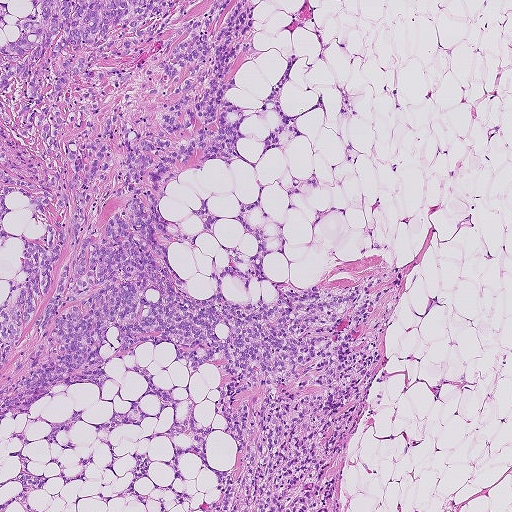
This is a crop of a whole-slide image: an H&E-stained breast-cancer sentinel lymph node section at roughly 5× magnification (the crop spans about 0.93 mm).
Metastatic tumour is annotated in this field.
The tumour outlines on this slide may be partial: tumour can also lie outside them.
The outlined metastatic tumour's edge, as a closed clockwise path of 24 points: (0, 0), (254, 0), (225, 94), (241, 107), (297, 59), (280, 99), (306, 136), (254, 167), (187, 168), (159, 210), (196, 232), (189, 207), (233, 216), (255, 178), (278, 222), (290, 175), (316, 170), (268, 278), (307, 290), (404, 268), (359, 337), (386, 357), (336, 506), (0, 511).
The annotated tumour makes up about 60% of the crop.